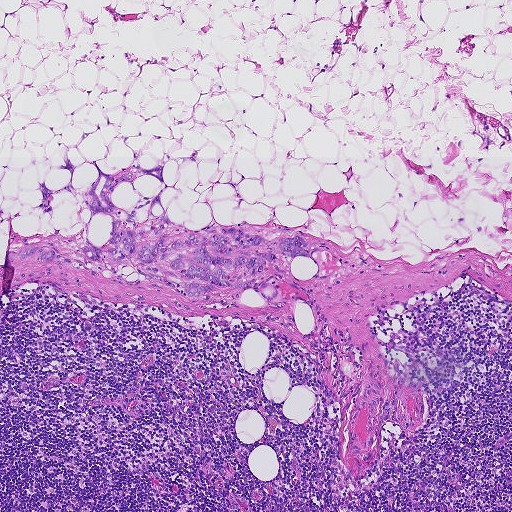
H&E-stained section of a sentinel lymph node (breast cancer), from a whole-slide image, viewed at about 5×: the field is about 0.93 mm across.
Question: Show where the tumour is in this image.
Answer: Boundaries of two metastatic tumour regions, simplified and listed clockwise, largest first: region 1: (137, 162), (143, 175), (111, 195), (120, 219), (145, 196), (150, 202), (133, 218), (147, 218), (149, 211), (157, 216), (166, 211), (166, 241), (231, 227), (271, 241), (299, 235), (308, 241), (309, 258), (280, 256), (278, 266), (288, 275), (270, 263), (255, 277), (276, 279), (279, 295), (271, 302), (252, 289), (224, 288), (193, 300), (177, 285), (130, 266), (85, 260), (87, 238), (98, 247), (112, 232), (112, 217), (91, 216), (84, 202), (97, 166), (102, 206), (106, 179); region 2: (32, 243), (54, 250), (72, 262), (56, 265), (52, 263), (54, 260), (40, 262), (36, 256), (31, 260), (10, 258), (25, 246).
The annotated tumour makes up about 5% of the crop.